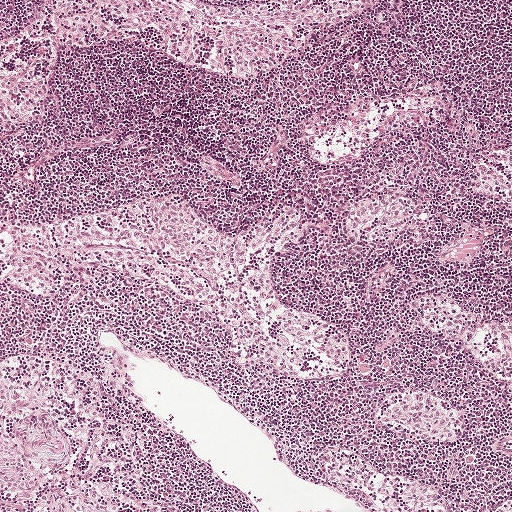
A 1-mm field of an H&E-stained sentinel lymph node from a breast-cancer patient (whole-slide image), shown at about 5×.